Question: 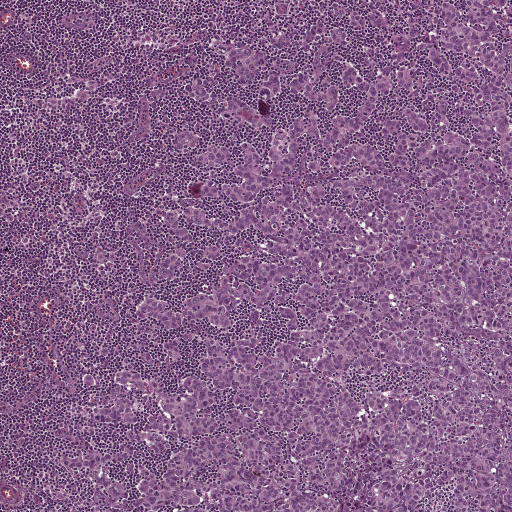
A 1-mm field of an H&E-stained sentinel lymph node from a breast-cancer patient (whole-slide image), shown at about 5×.
What fraction of the image area is metastatic tumour?

Choices:
 (A) about 5% or less
 (B) about 25% to 45%
 (C) about 50% or more
 (D) about 10% to 20%
 (E) none: no tumour is outlined

Answer: (C) about 50% or more
About 65% of the field is tumour.
Tumour region outline (a closed clockwise path, crop pixels): (511, 0), (511, 511), (93, 511), (56, 434), (122, 441), (90, 370), (180, 379), (129, 363), (173, 337), (128, 306), (221, 271), (153, 273), (157, 215), (232, 175), (169, 135), (248, 134), (185, 84), (299, 116), (213, 44), (336, 1), (398, 29).